A 0.25-mm field of an H&E-stained sentinel lymph node from a breast-cancer patient (whole-slide image), shown at about 20×.
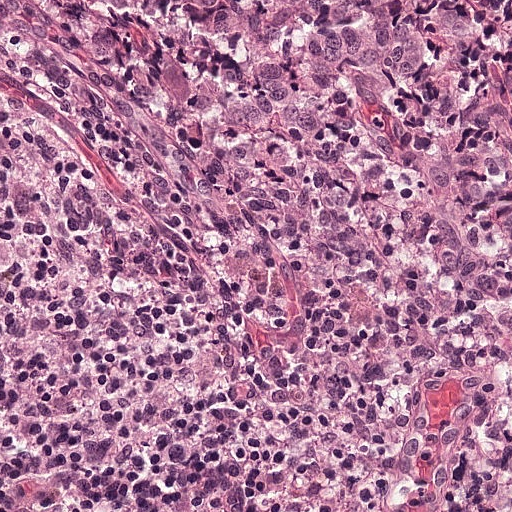
The outlined metastatic tumour's edge, as a closed clockwise path of 12 points: (0, 0), (511, 0), (511, 283), (445, 258), (282, 258), (282, 248), (252, 248), (252, 237), (191, 216), (170, 196), (28, 146), (8, 125).
The annotated tumour makes up about 45% of the crop.